This is a crop of a whole-slide image: an H&E-stained breast-cancer sentinel lymph node section at roughly 10× magnification (the crop spans about 0.5 mm).
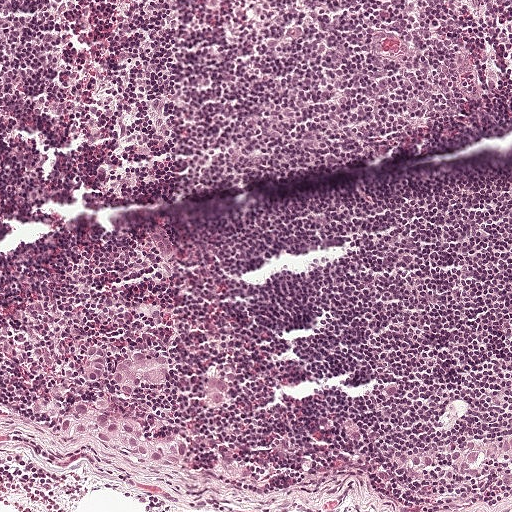
Question: Which parts of this field are metastatic tumour?
Answer: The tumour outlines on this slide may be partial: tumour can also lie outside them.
Boundaries of five metastatic tumour regions, simplified and listed clockwise, largest first: region 1: (100, 401), (135, 424), (149, 442), (164, 438), (180, 440), (183, 444), (183, 452), (178, 467), (169, 469), (134, 462), (60, 438), (55, 432), (56, 422), (76, 405); region 2: (511, 434), (511, 463), (466, 476), (412, 474), (389, 462), (406, 451), (446, 442), (471, 436), (502, 439); region 3: (136, 352), (162, 355), (164, 362), (162, 366), (162, 384), (152, 390), (126, 398), (114, 396), (109, 387), (108, 369), (115, 361); region 4: (102, 345), (105, 347), (107, 354), (107, 363), (98, 382), (88, 386), (81, 386), (75, 379), (75, 372), (79, 366), (79, 357), (84, 346); region 5: (208, 374), (225, 382), (228, 392), (225, 402), (219, 408), (208, 410), (204, 408), (200, 404), (202, 376).
About 5% of the image area is annotated as tumour.